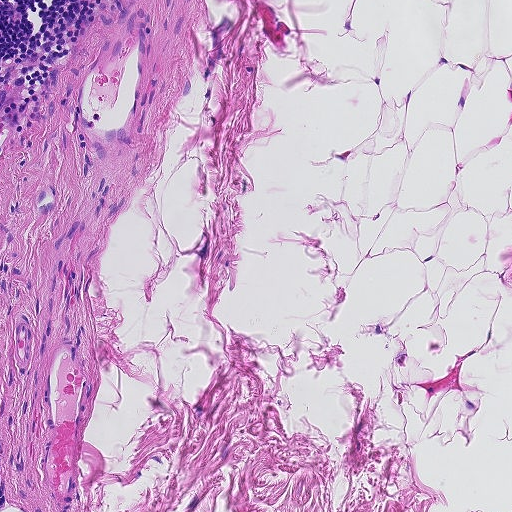
Lymph node section stained with H&E, from a whole-slide image of a breast-cancer sentinel node. Magnification about 10×, about 0.46 mm across the frame.